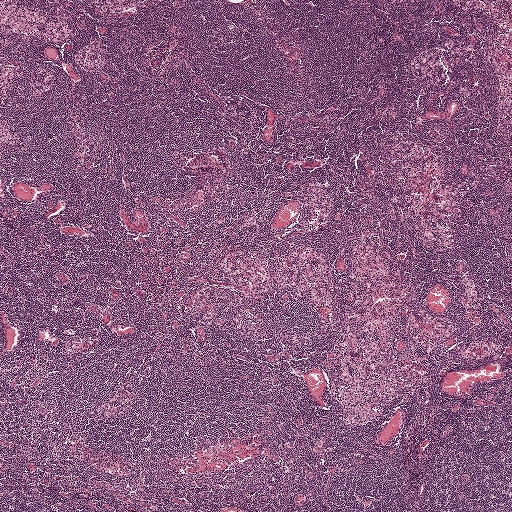
H&E-stained section of a sentinel lymph node (breast cancer), from a whole-slide image, viewed at about 2.5×: the field is about 2.0 mm across.